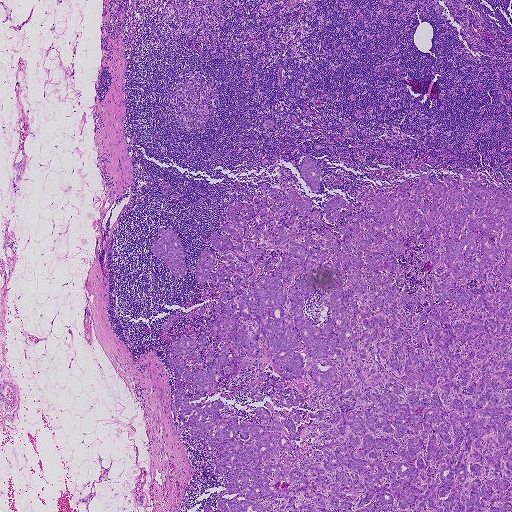
Lymph node section stained with H&E, from a whole-slide image of a breast-cancer sentinel node. Magnification about 2.5×, about 1.9 mm across the frame.
Boundaries of two metastatic tumour regions, simplified and listed clockwise, largest first: region 1: (309, 155), (320, 207), (421, 173), (458, 179), (462, 167), (511, 191), (511, 511), (199, 511), (225, 488), (200, 439), (179, 428), (162, 329), (178, 308), (218, 302), (218, 285), (201, 285), (199, 255), (218, 251), (210, 234), (230, 203), (283, 177), (306, 196), (297, 177); region 2: (169, 227), (173, 230), (180, 239), (186, 272), (186, 276), (178, 279), (172, 274), (162, 260), (152, 253), (151, 241), (158, 229), (162, 228), (166, 230).
Tumour covers about 40% of the frame.